Image:
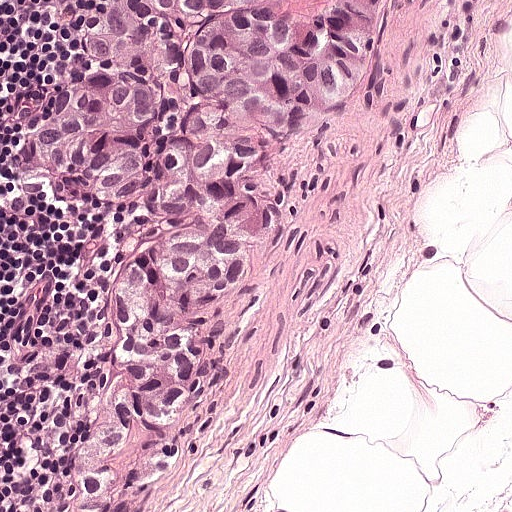
H&E-stained section of a sentinel lymph node (breast cancer), from a whole-slide image, viewed at about 20×: the field is about 0.25 mm across.
Question:
Describe where the metastatic carcinoma lies in this crop.
Answer:
One metastatic tumour region; its boundary, reduced to 12 corners and listed clockwise: (54, 0), (380, 0), (268, 187), (230, 359), (158, 510), (35, 511), (96, 392), (135, 258), (118, 222), (65, 198), (30, 138), (60, 48).
About 35% of this field is tumour.

Image:
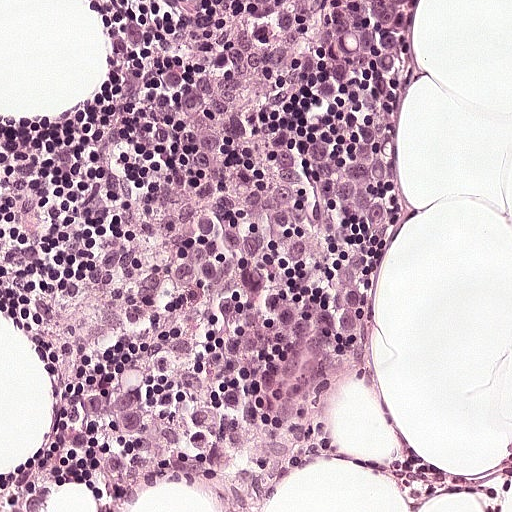
This is a crop of a whole-slide image: an H&E-stained breast-cancer sentinel lymph node section at roughly 20× magnification (the crop spans about 0.25 mm).
Question:
Describe where the metastatic carcinoma lies in this crop.
Answer:
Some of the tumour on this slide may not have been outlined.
Tumour region outline (a closed clockwise path, crop pixels): (422, 0), (404, 60), (406, 150), (386, 323), (356, 414), (338, 422), (278, 422), (272, 400), (283, 318), (318, 218), (307, 150), (328, 92), (318, 36), (299, 4).
The annotated tumour makes up about 15% of the crop.

Image:
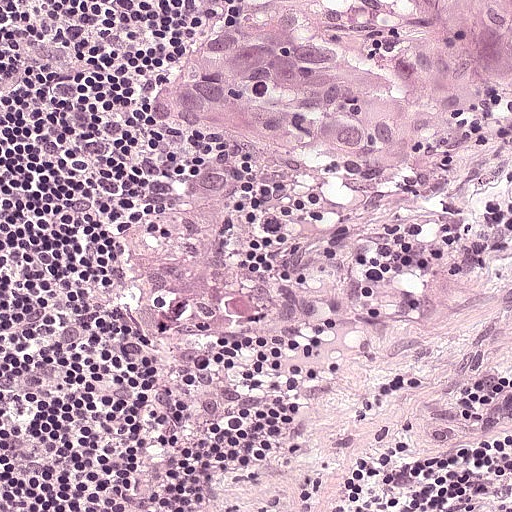
H&E-stained section of a sentinel lymph node (breast cancer), from a whole-slide image, viewed at about 20×: the field is about 0.25 mm across.
Question:
Describe where the metastatic carcinoma lies in this crop.
Answer:
The outlined metastatic tumour's edge, as a closed clockwise path of 21 points: (218, 0), (511, 0), (511, 86), (458, 123), (433, 174), (398, 211), (338, 385), (264, 435), (273, 426), (240, 434), (186, 424), (160, 404), (148, 374), (150, 304), (126, 272), (123, 232), (148, 148), (190, 118), (186, 102), (162, 91), (167, 63).
About 40% of this field is tumour.

Image:
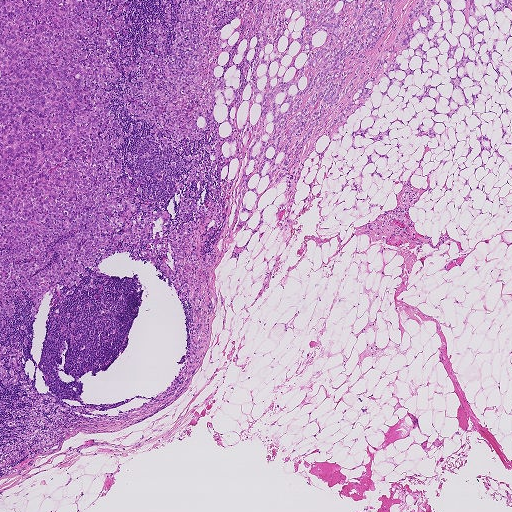
A 1.9-mm field of an H&E-stained sentinel lymph node from a breast-cancer patient (whole-slide image), shown at about 2.5×.
Question:
Describe where the metastatic carcinoma lies in this crop.
Answer:
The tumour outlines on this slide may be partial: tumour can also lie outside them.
Outlines of three tumour regions, largest first (closed clockwise paths, crop pixels): region 1: (0, 0), (511, 0), (511, 67), (485, 76), (439, 136), (391, 131), (396, 161), (375, 142), (394, 174), (362, 179), (379, 207), (343, 212), (355, 191), (334, 193), (342, 174), (326, 178), (342, 124), (318, 137), (220, 243), (215, 311), (181, 392), (137, 420), (77, 430), (4, 478); region 2: (483, 134), (487, 136), (490, 138), (493, 146), (497, 148), (499, 153), (511, 163), (511, 173), (509, 169), (510, 165), (495, 156), (491, 158), (487, 158), (489, 154), (486, 151), (482, 153), (482, 157), (483, 162), (487, 164), (484, 168), (480, 166), (481, 161), (480, 157), (477, 157), (474, 160), (469, 154), (465, 158), (469, 144), (471, 146), (472, 150), (472, 154), (473, 158), (480, 152), (480, 147), (478, 141), (476, 139), (478, 136); region 3: (502, 128), (510, 134), (508, 137), (508, 141), (511, 140), (511, 145), (506, 145), (504, 142), (504, 137), (501, 139).
Region 1 encloses a non-tumour hole of about 10% of its area.
About 45% of the image area is annotated as tumour.